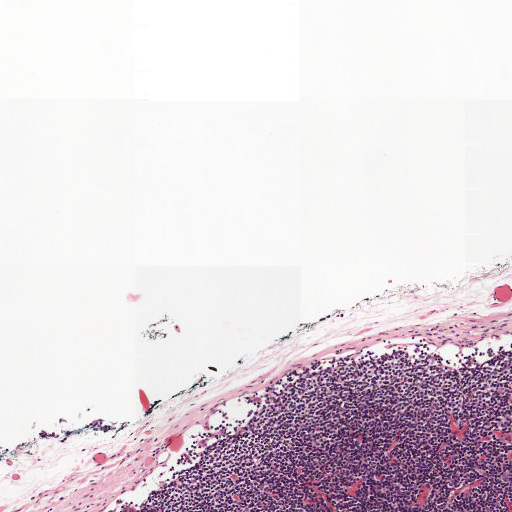
A 1-mm field of an H&E-stained sentinel lymph node from a breast-cancer patient (whole-slide image), shown at about 5×.
Boundaries of two metastatic tumour regions, simplified and listed clockwise, largest first: region 1: (99, 417), (110, 422), (113, 428), (105, 430), (96, 430), (83, 428), (84, 424), (96, 418); region 2: (40, 429), (50, 430), (62, 436), (56, 439), (49, 439), (37, 436).
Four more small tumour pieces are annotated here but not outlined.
The annotated tumour makes up under 5% of the crop.